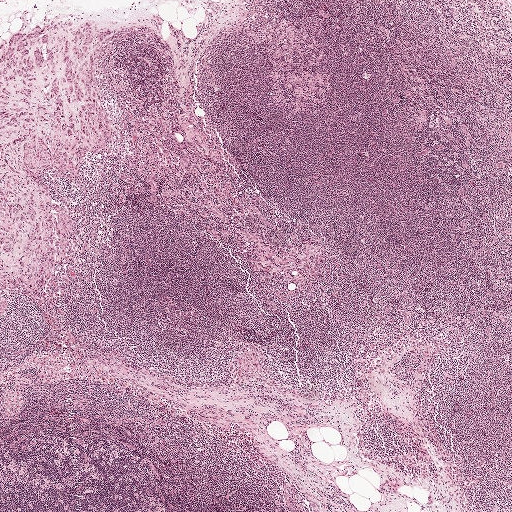
This is a crop of a whole-slide image: an H&E-stained breast-cancer sentinel lymph node section at roughly 2.5× magnification (the crop spans about 2.0 mm).
Boundaries of two metastatic tumour regions, simplified and listed clockwise, largest first: region 1: (72, 18), (114, 28), (95, 65), (97, 97), (112, 133), (104, 148), (88, 157), (80, 178), (44, 175), (75, 223), (71, 266), (40, 295), (8, 294), (8, 315), (0, 324), (0, 46), (24, 23), (38, 27); region 2: (244, 353), (257, 354), (260, 358), (259, 364), (265, 366), (265, 369), (263, 374), (253, 372), (247, 376), (246, 381), (243, 381), (238, 376), (237, 362), (238, 358).
The annotated tumour makes up about 10% of the crop.